Question: 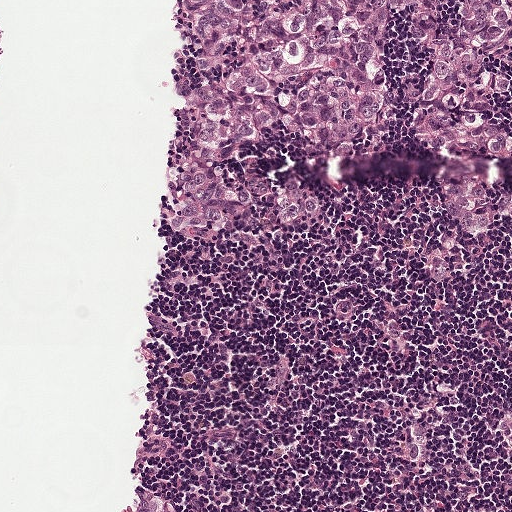
Lymph node section stained with H&E, from a whole-slide image of a breast-cancer sentinel node. Magnification about 10×, about 0.5 mm across the frame.
Roughly what share of this field is metastatic tumour?

Choices:
 (A) none: no tumour is outlined
 (B) about 5% or less
 (C) about 10% to 20%
 (D) about 50% or more
 (E) about 25% to 45%

Answer: (E) about 25% to 45%
About 25% of the field is tumour.
One metastatic tumour region; its boundary, reduced to 20 corners and listed clockwise: (182, 0), (511, 0), (511, 80), (498, 90), (511, 115), (503, 209), (472, 230), (446, 209), (430, 151), (408, 133), (415, 57), (397, 8), (384, 110), (320, 163), (309, 218), (249, 202), (213, 233), (186, 231), (163, 181), (180, 110).